Image:
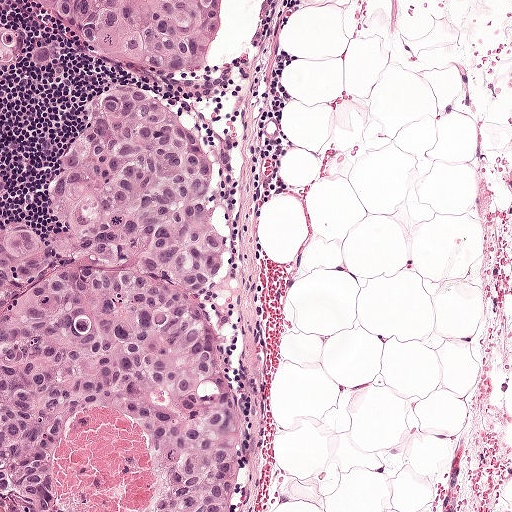
This is a crop of a whole-slide image: an H&E-stained breast-cancer sentinel lymph node section at roughly 10× magnification (the crop spans about 0.5 mm).
Question:
Where is the metastatic tumour in this field? Give each region's outline as (x, y) pixel points.
Answer:
One metastatic tumour region; its boundary, reduced to 9 corners and listed clockwise: (0, 0), (220, 0), (215, 58), (192, 118), (233, 219), (220, 303), (245, 403), (248, 511), (0, 511).
The annotated tumour makes up about 45% of the crop.